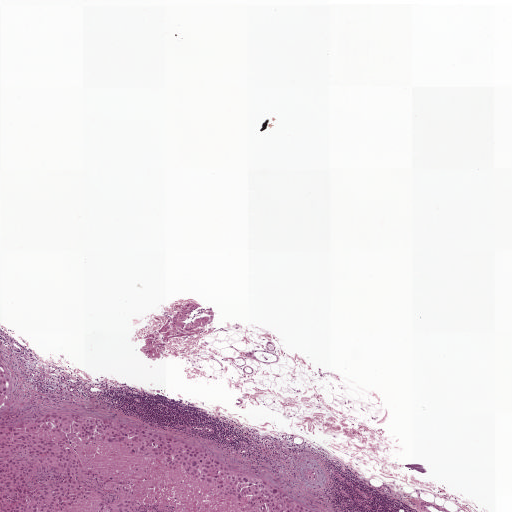
Lymph node section stained with H&E, from a whole-slide image of a breast-cancer sentinel node. Magnification about 2.5×, about 2.0 mm across the frame.
Tumour region outline (a closed clockwise path, crop pixels): (0, 366), (10, 388), (4, 404), (10, 409), (87, 413), (164, 431), (266, 477), (313, 511), (0, 511).
Tumour covers about 10% of the frame.